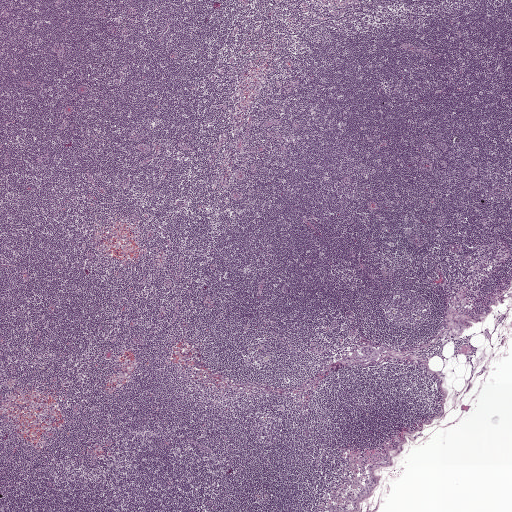
H&E-stained section of a sentinel lymph node (breast cancer), from a whole-slide image, viewed at about 2.5×: the field is about 2.0 mm across.
Tumour region outline (a closed clockwise path, crop pixels): (365, 346), (375, 348), (382, 346), (389, 349), (389, 351), (379, 358), (377, 361), (370, 362), (363, 364), (347, 359), (347, 357), (357, 350).
Tumour covers under 5% of the frame.